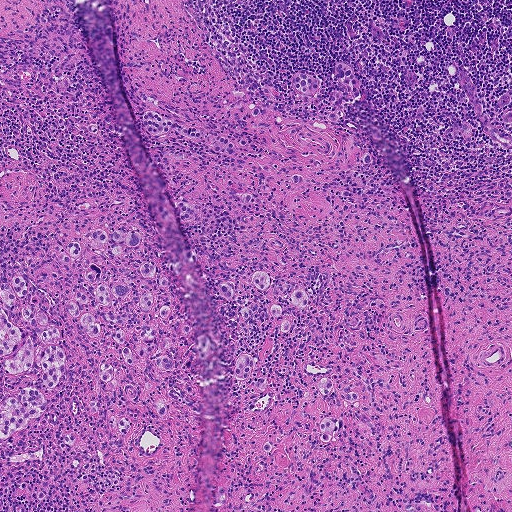
A 0.93-mm field of an H&E-stained sentinel lymph node from a breast-cancer patient (whole-slide image), shown at about 5×.
The eight largest tumour regions' boundaries, simplified and listed clockwise, largest first: region 1: (18, 275), (24, 278), (28, 292), (24, 298), (17, 297), (15, 306), (35, 308), (60, 329), (65, 364), (54, 390), (42, 384), (42, 370), (30, 372), (48, 409), (44, 416), (30, 419), (25, 429), (0, 439), (4, 358), (0, 358), (0, 285); region 2: (153, 262), (168, 281), (165, 287), (152, 280), (152, 292), (174, 315), (165, 320), (153, 307), (144, 311), (140, 299), (147, 290), (131, 289), (135, 313), (125, 328), (154, 323), (157, 340), (170, 344), (164, 354), (174, 370), (163, 371), (139, 356), (136, 368), (130, 366), (120, 351), (125, 346), (114, 339), (99, 351), (65, 308), (72, 286), (90, 294), (96, 285), (84, 278), (86, 266), (99, 265), (102, 283), (109, 285), (122, 278), (140, 282), (141, 264); region 3: (147, 110), (154, 111), (178, 124), (191, 127), (209, 135), (223, 136), (234, 143), (242, 138), (246, 140), (246, 145), (242, 147), (238, 144), (235, 145), (237, 151), (234, 157), (227, 157), (215, 152), (206, 140), (192, 140), (174, 131), (154, 135), (142, 128), (142, 114); region 4: (99, 228), (111, 233), (119, 229), (125, 232), (131, 229), (137, 230), (141, 235), (140, 242), (136, 246), (129, 247), (123, 244), (126, 252), (122, 257), (110, 258), (91, 251), (84, 237), (87, 232); region 5: (341, 61), (348, 63), (356, 75), (360, 96), (355, 100), (347, 99), (341, 102), (344, 115), (340, 121), (333, 122), (327, 120), (328, 113), (335, 112), (330, 101), (331, 94), (335, 89), (348, 92), (336, 82), (334, 75), (335, 64); region 6: (240, 353), (252, 356), (257, 369), (256, 375), (267, 377), (267, 389), (262, 393), (257, 390), (252, 385), (255, 380), (252, 377), (251, 370), (249, 376), (243, 380), (237, 378), (233, 373), (235, 360); region 7: (299, 72), (319, 78), (321, 85), (319, 91), (313, 94), (300, 92), (294, 88), (290, 80), (293, 74); region 8: (329, 416), (342, 419), (344, 425), (340, 430), (334, 428), (330, 440), (326, 444), (321, 440), (322, 433), (318, 425), (322, 419).
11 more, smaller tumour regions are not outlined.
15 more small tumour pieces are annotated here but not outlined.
About 10% of the image area is annotated as tumour.